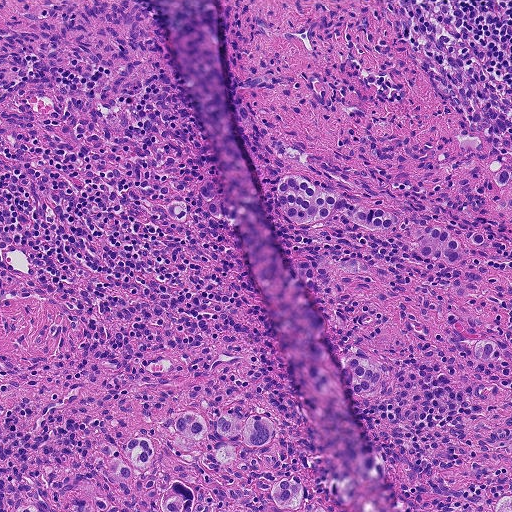
H&E-stained section of a sentinel lymph node (breast cancer), from a whole-slide image, viewed at about 10×: the field is about 0.46 mm across.
Question: Where is the metastatic tumour in this field? Give each region's outline as (x, y) pixel points.
Answer: Boundaries of eight metastatic tumour regions, simplified and listed clockwise, largest first: region 1: (286, 174), (300, 176), (347, 203), (374, 207), (410, 224), (438, 226), (461, 241), (475, 230), (484, 234), (484, 245), (476, 248), (469, 242), (463, 244), (466, 255), (460, 268), (447, 268), (421, 257), (404, 234), (377, 234), (339, 216), (300, 225), (277, 210), (276, 183); region 2: (190, 411), (214, 420), (229, 413), (241, 417), (254, 412), (266, 414), (274, 424), (272, 437), (263, 446), (250, 448), (238, 442), (245, 458), (237, 469), (212, 471), (200, 464), (186, 462), (174, 456), (160, 428), (167, 418), (178, 412); region 3: (144, 436), (155, 442), (155, 455), (147, 466), (133, 468), (136, 477), (124, 480), (112, 476), (100, 453), (105, 442), (116, 448), (124, 458), (122, 447), (132, 438); region 4: (350, 354), (374, 359), (382, 370), (382, 383), (375, 394), (360, 395), (347, 392), (340, 380), (339, 367), (346, 356); region 5: (286, 477), (299, 478), (311, 501), (324, 505), (326, 511), (273, 511), (273, 505), (269, 493), (273, 481); region 6: (178, 480), (190, 483), (195, 495), (195, 511), (163, 511), (160, 510), (157, 497), (164, 486); region 7: (505, 494), (511, 495), (511, 511), (494, 511), (495, 502); region 8: (28, 505), (41, 511), (15, 511).
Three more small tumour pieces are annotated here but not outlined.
About 5% of the image area is annotated as tumour.